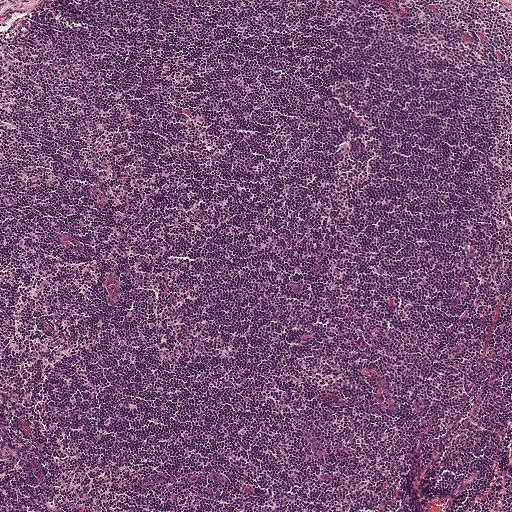
H&E-stained section of a sentinel lymph node (breast cancer), from a whole-slide image, viewed at about 5×: the field is about 1 mm across.